Question: 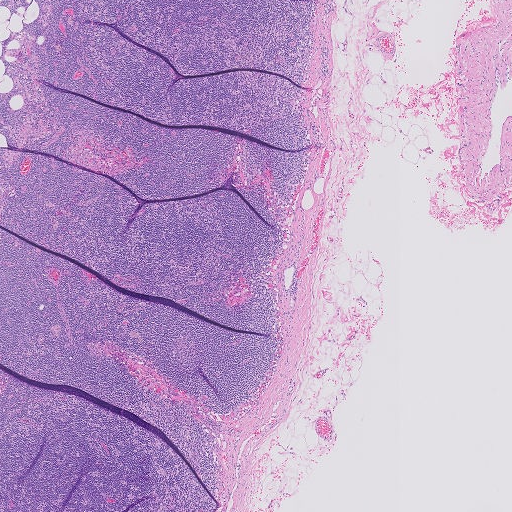
At roughly what magnification is this field shown?

Choices:
 (A) about 40×
 (B) about 10×
 (C) about 5×
 (D) about 2.5×
 (E) about 20×

Answer: (D) about 2.5×
This is a crop of a whole-slide image: an H&E-stained breast-cancer sentinel lymph node section at roughly 2.5× magnification (the crop spans about 2.0 mm).